This is a crop of a whole-slide image: an H&E-stained breast-cancer sentinel lymph node section at roughly 10× magnification (the crop spans about 0.5 mm).
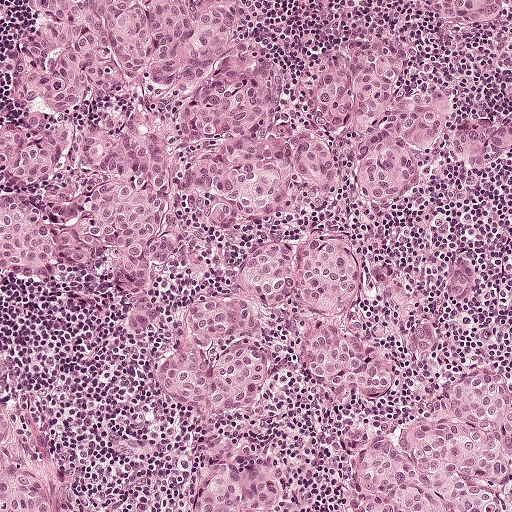
Question: Which parts of this field are metastatic tumour?
Answer: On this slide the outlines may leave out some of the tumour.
Boundaries of five metastatic tumour regions, simplified and listed clockwise, largest first: region 1: (30, 0), (281, 0), (258, 40), (296, 79), (403, 33), (414, 103), (463, 92), (428, 180), (254, 237), (388, 246), (446, 328), (411, 380), (511, 388), (511, 511), (345, 511), (338, 405), (270, 312), (263, 399), (198, 410), (154, 381), (176, 273), (122, 342), (98, 284), (1, 268); region 2: (0, 334), (8, 355), (9, 389), (36, 399), (54, 418), (72, 472), (90, 495), (112, 510), (134, 511), (0, 511); region 3: (204, 436), (229, 436), (245, 440), (282, 468), (294, 488), (319, 510), (184, 511), (185, 466), (188, 456); region 4: (511, 113), (511, 167), (478, 167), (456, 157), (456, 135), (484, 115); region 5: (421, 0), (511, 0), (511, 11), (506, 7), (500, 8), (495, 33), (489, 33), (450, 24), (434, 7).
About 65% of the image area is annotated as tumour.